Lymph node section stained with H&E, from a whole-slide image of a breast-cancer sentinel node. Magnification about 20×, about 0.25 mm across the frame.
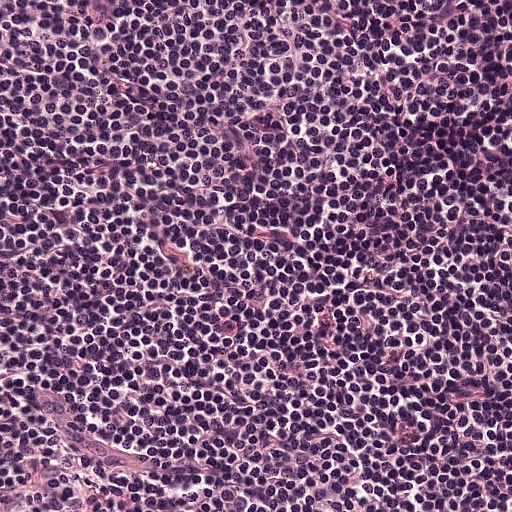
Question: Does this lymph node field contain metastatic tumour?
Answer: No. No metastatic tumour is outlined in this field.